Question: 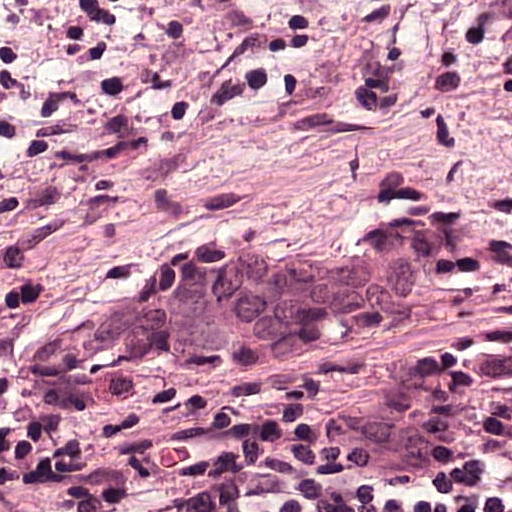
Which magnification is this H&E lymph node field most likely shown at?

Choices:
 (A) about 5×
 (B) about 2.5×
 (C) about 20×
 (D) about 10×
 (E) about 40×

Answer: (E) about 40×
H&E-stained section of a sentinel lymph node (breast cancer), from a whole-slide image, viewed at about 40×: the field is about 0.12 mm across.
One metastatic tumour region; its boundary, reduced to 13 corners and listed clockwise: (252, 259), (308, 293), (355, 281), (402, 281), (474, 309), (479, 337), (424, 393), (389, 406), (277, 408), (233, 390), (130, 387), (89, 371), (102, 346).
About 15% of this field is tumour.